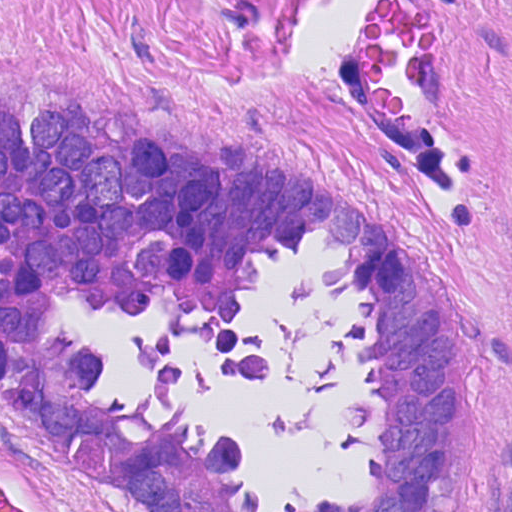
A 0.12-mm field of an H&E-stained sentinel lymph node from a breast-cancer patient (whole-slide image), shown at about 40×.
One metastatic tumour region; its boundary, reduced to 11 corners and listed clockwise: (0, 59), (197, 148), (259, 142), (314, 170), (412, 248), (466, 360), (452, 484), (432, 511), (137, 511), (70, 469), (0, 400).
About 60% of the image area is annotated as tumour.